H&E-stained section of a sentinel lymph node (breast cancer), from a whole-slide image, viewed at about 40×: the field is about 0.12 mm across.
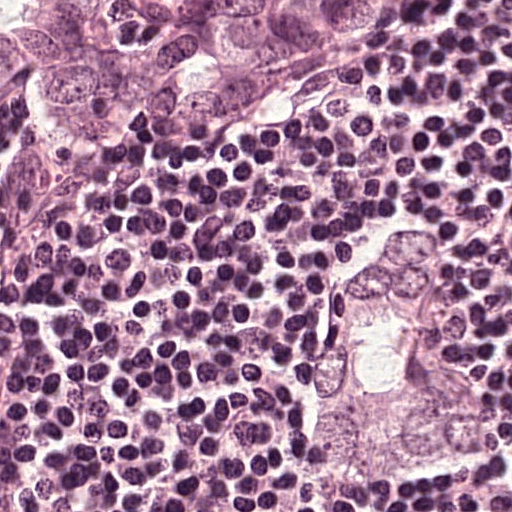
Boundaries of two metastatic tumour regions, simplified and listed clockwise, largest first: region 1: (0, 0), (424, 0), (348, 113), (259, 161), (222, 172), (70, 172), (11, 149), (26, 320), (3, 382); region 2: (423, 217), (441, 235), (460, 275), (470, 367), (498, 428), (494, 451), (473, 464), (446, 475), (373, 479), (296, 449), (304, 357), (331, 278), (360, 235).
About 40% of this field is tumour.